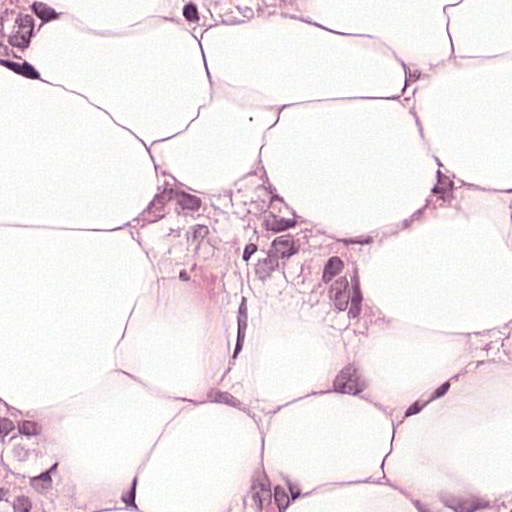
H&E-stained section of a sentinel lymph node (breast cancer), from a whole-slide image, viewed at about 40×: the field is about 0.12 mm across.
Five metastatic tumour regions, each outlined as a closed clockwise path in crop pixels (x, y), largest first: region 1: (252, 145), (289, 205), (331, 220), (371, 249), (387, 289), (387, 318), (394, 326), (363, 335), (339, 323), (226, 307), (139, 278), (129, 249), (131, 220), (181, 178), (218, 178), (242, 163); region 2: (0, 374), (5, 397), (13, 407), (26, 457), (50, 468), (74, 470), (82, 477), (82, 496), (76, 511), (0, 511); region 3: (0, 0), (51, 0), (50, 60), (47, 65), (24, 78), (0, 80); region 4: (258, 463), (300, 470), (300, 473), (315, 478), (315, 507), (313, 507), (313, 511), (199, 511), (208, 510), (229, 497), (258, 468); region 5: (511, 477), (511, 511), (424, 511), (424, 507), (453, 507), (457, 503), (468, 500), (483, 500), (487, 496), (498, 488), (505, 485).
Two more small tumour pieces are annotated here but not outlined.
About 15% of this field is tumour.